Lymph node section stained with H&E, from a whole-slide image of a breast-cancer sentinel node. Magnification about 5×, about 0.93 mm across the frame.
Image:
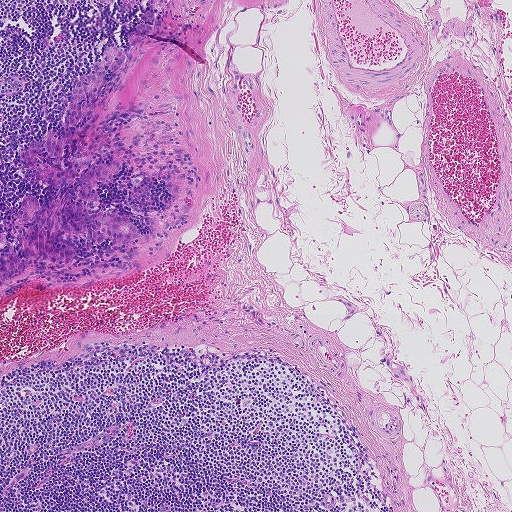
Question:
Is any metastatic breast cancer visible in this crop?
Answer:
Yes.
Outlines of three tumour regions, largest first (closed clockwise paths, crop pixels): region 1: (105, 49), (123, 50), (126, 86), (98, 127), (109, 140), (73, 161), (78, 179), (119, 156), (120, 169), (78, 207), (141, 232), (106, 242), (59, 232), (78, 258), (13, 251), (20, 262), (0, 276), (0, 236), (26, 226), (15, 221), (29, 194), (42, 207), (64, 181), (39, 182), (43, 167), (18, 152), (36, 140), (41, 157), (56, 159), (43, 138), (70, 133), (91, 114), (61, 124), (75, 80); region 2: (142, 23), (154, 26), (154, 30), (152, 33), (140, 36), (142, 40), (132, 45), (127, 40), (129, 33), (136, 31), (135, 26), (138, 24); region 3: (169, 180), (180, 186), (181, 189), (181, 192), (180, 195), (178, 196), (172, 195), (169, 193), (168, 190), (166, 184), (166, 181).
Tumour covers about 5% of the frame.